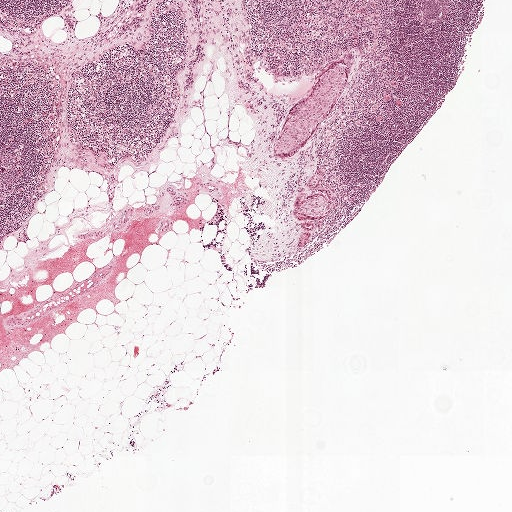
A 2.0-mm field of an H&E-stained sentinel lymph node from a breast-cancer patient (whole-slide image), shown at about 2.5×.
Outlines of two tumour regions, largest first (closed clockwise paths, crop pixels): region 1: (348, 60), (351, 69), (351, 76), (343, 97), (328, 111), (320, 126), (296, 154), (283, 160), (273, 160), (272, 140), (280, 132), (296, 102), (312, 91), (316, 82), (338, 62); region 2: (326, 196), (330, 214), (325, 218), (311, 222), (291, 219), (289, 214), (292, 206), (304, 198).
The annotated tumour makes up under 5% of the crop.